Question: 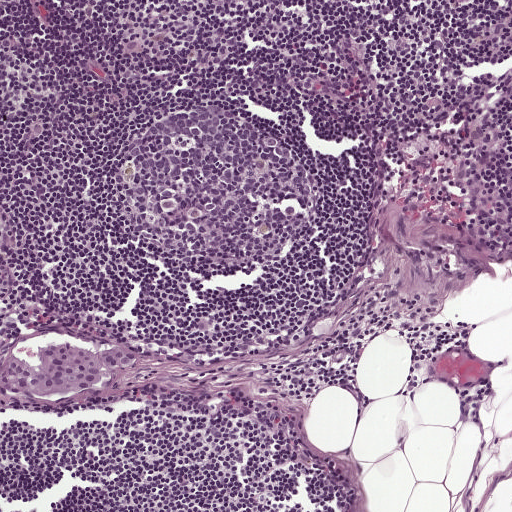
Lymph node section stained with H&E, from a whole-slide image of a breast-cancer sentinel node. Magnification about 10×, about 0.5 mm across the frame.
Estimate the proportion of this field that is metastatic tumour.

Choices:
 (A) about 50% or more
 (B) about 25% to 45%
 (C) none: no tumour is outlined
 (D) about 10% to 20%
 (E) about 5% or less

Answer: (E) about 5% or less
Under 5% of the field is tumour.
The outlined metastatic tumour's edge, as a closed clockwise path of 18 points: (66, 342), (98, 350), (118, 346), (138, 353), (136, 363), (131, 368), (115, 372), (111, 378), (104, 379), (100, 386), (93, 388), (44, 396), (0, 389), (0, 363), (15, 352), (36, 364), (37, 350), (42, 345).